Question: 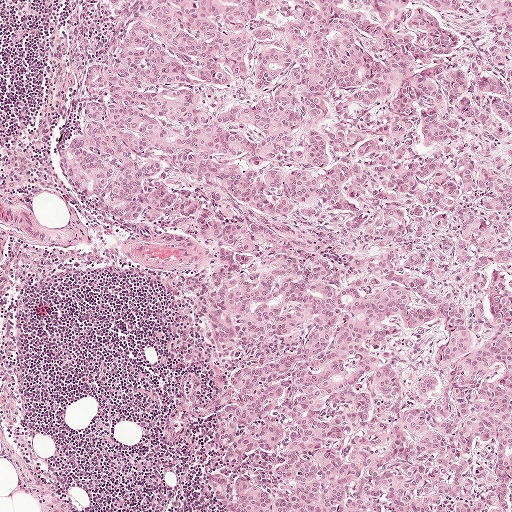
Lymph node section stained with H&E, from a whole-slide image of a breast-cancer sentinel node. Magnification about 5×, about 1 mm across the frame.
Roughly what share of this field is metastatic tumour?

Choices:
 (A) none: no tumour is outlined
 (B) about 5% or less
 (C) about 10% to 20%
 (D) about 50% or more
 (E) about 25% to 45%

Answer: (D) about 50% or more
About 70% of the field is tumour.
The outlined metastatic tumour's edge, as a closed clockwise path of 22 points: (92, 0), (511, 0), (511, 511), (228, 511), (208, 484), (225, 466), (217, 415), (165, 444), (180, 379), (197, 378), (198, 405), (215, 392), (215, 338), (186, 288), (215, 256), (173, 231), (125, 228), (66, 184), (60, 163), (82, 129), (88, 69), (120, 20).